Question: 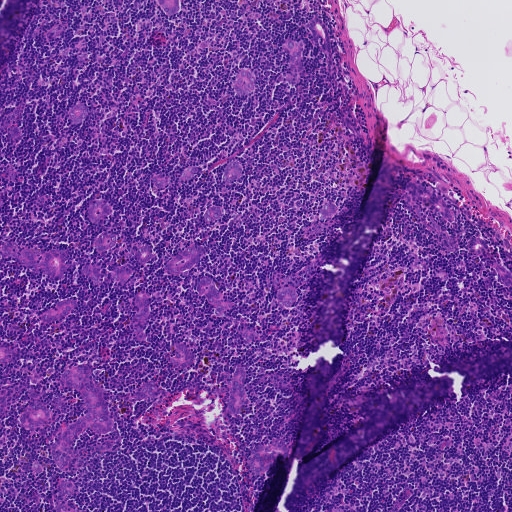
About what magnification does this crop show?

Choices:
 (A) about 10×
 (B) about 40×
 (C) about 20×
 (D) about 2.5×
 (E) about 5×

Answer: (E) about 5×
H&E-stained section of a sentinel lymph node (breast cancer), from a whole-slide image, viewed at about 5×: the field is about 0.93 mm across.
Outlines of the eight largest metastatic tumour regions, each a closed clockwise path in crop pixels (x, y), largest first: region 1: (80, 365), (101, 372), (94, 380), (108, 403), (113, 424), (112, 429), (103, 433), (92, 431), (87, 427), (76, 438), (73, 458), (68, 466), (63, 470), (58, 468), (52, 456), (52, 446), (67, 425), (86, 415), (86, 405), (82, 394), (78, 390), (62, 384), (60, 380), (65, 371); region 2: (16, 241), (20, 251), (31, 248), (43, 252), (58, 249), (67, 252), (68, 257), (63, 278), (52, 278), (38, 270), (33, 272), (28, 270), (17, 259), (6, 255), (2, 252), (2, 247), (5, 243); region 3: (410, 182), (440, 192), (454, 207), (455, 218), (450, 220), (441, 216), (423, 202), (417, 203), (410, 211), (403, 197), (406, 193), (406, 183); region 4: (280, 438), (290, 449), (290, 454), (287, 458), (277, 460), (272, 469), (263, 474), (253, 474), (250, 470), (248, 460), (251, 451), (254, 447), (266, 445); region 5: (242, 365), (246, 370), (244, 385), (247, 399), (247, 404), (242, 414), (233, 416), (229, 414), (226, 394), (220, 393), (221, 388), (223, 386), (227, 389), (228, 397), (235, 381), (234, 371), (237, 366); region 6: (32, 389), (36, 392), (37, 398), (40, 402), (48, 408), (51, 418), (45, 426), (35, 429), (30, 429), (20, 425), (20, 417), (31, 399), (29, 394); region 7: (192, 244), (197, 244), (201, 246), (204, 250), (203, 255), (186, 272), (176, 275), (166, 274), (164, 269), (165, 264); region 8: (206, 276), (215, 282), (222, 301), (233, 302), (233, 307), (217, 316), (215, 307), (204, 294), (201, 296), (197, 292), (197, 283), (201, 277).
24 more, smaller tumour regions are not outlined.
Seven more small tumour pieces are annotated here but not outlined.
The annotated tumour makes up about 5% of the crop.